Question: 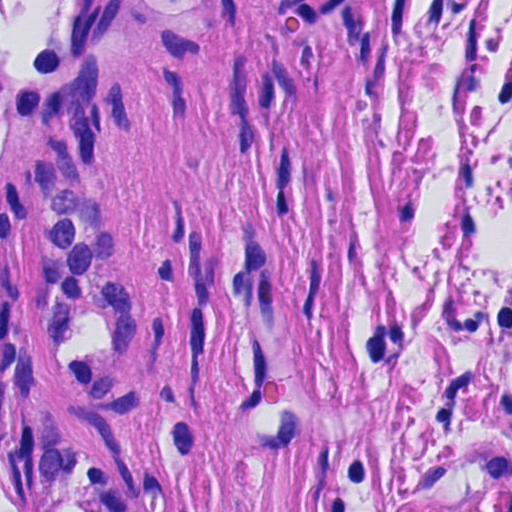
About what magnification does this crop show?

Choices:
 (A) about 5×
 (B) about 20×
 (C) about 2.5×
 (D) about 40×
 (E) about 10×

Answer: (D) about 40×
Lymph node section stained with H&E, from a whole-slide image of a breast-cancer sentinel node. Magnification about 40×, about 0.12 mm across the frame.
Three metastatic tumour regions, each outlined as a closed clockwise path in crop pixels (x, y), largest first: region 1: (48, 150), (104, 197), (123, 270), (135, 347), (112, 417), (59, 370), (25, 302), (29, 223); region 2: (0, 0), (77, 0), (82, 53), (70, 122), (4, 120), (6, 154), (0, 157); region 3: (40, 413), (121, 465), (140, 511), (29, 511).
Tumour covers about 15% of the frame.